Image:
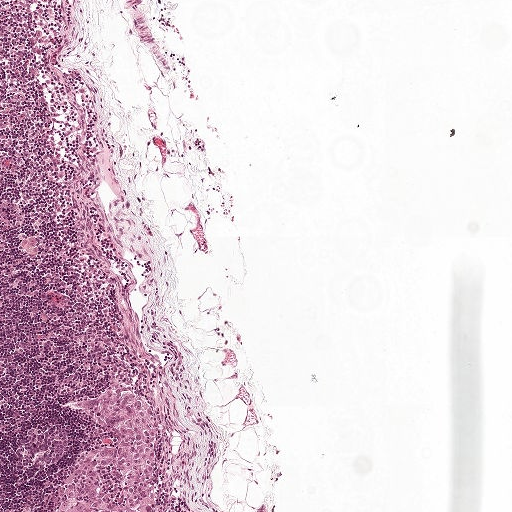
A 1-mm field of an H&E-stained sentinel lymph node from a breast-cancer patient (whole-slide image), shown at about 5×.
Question:
Where is the metastatic tumour in this field? Give each region's outline as (x, y) pixel points.
Answer:
The outlined metastatic tumour's edge, as a closed clockwise path of 13 points: (114, 385), (138, 390), (158, 412), (158, 499), (163, 511), (54, 511), (66, 495), (67, 483), (80, 460), (95, 449), (117, 444), (108, 426), (74, 404).
About 5% of this field is tumour.